This is a crop of a whole-slide image: an H&E-stained breast-cancer sentinel lymph node section at roughly 10× magnification (the crop spans about 0.5 mm).
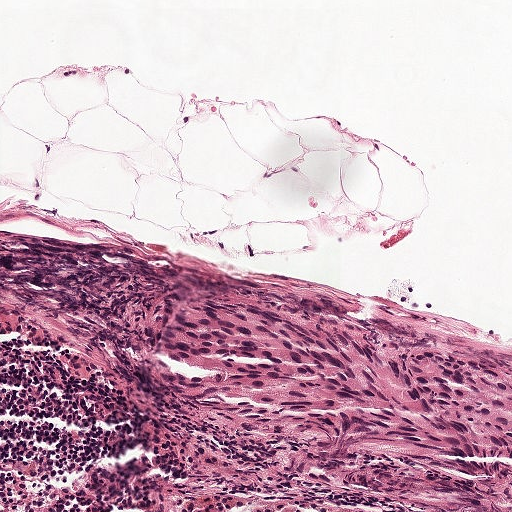
Question: Where is the metastatic tumour in this field?
Answer: One metastatic tumour region; its boundary, reduced to 8 corners and listed clockwise: (138, 268), (293, 270), (511, 353), (511, 511), (417, 511), (288, 470), (154, 364), (116, 282).
Tumour covers about 25% of the frame.